Image:
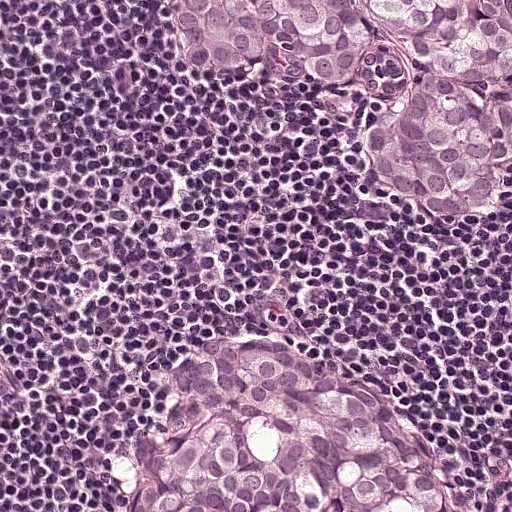
A 0.25-mm field of an H&E-stained sentinel lymph node from a breast-cancer patient (whole-slide image), shown at about 20×.
Question:
Is there metastatic carcinoma in this field?
Answer:
Yes.
Outlines of two tumour regions, largest first (closed clockwise paths, crop pixels): region 1: (511, 0), (511, 233), (426, 225), (372, 184), (372, 143), (396, 111), (417, 102), (396, 52), (383, 75), (354, 90), (312, 90), (301, 82), (274, 98), (228, 95), (180, 66), (170, 2); region 2: (265, 348), (322, 370), (388, 420), (392, 436), (436, 472), (458, 511), (129, 511), (158, 404).
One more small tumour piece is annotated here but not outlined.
About 30% of the image area is annotated as tumour.